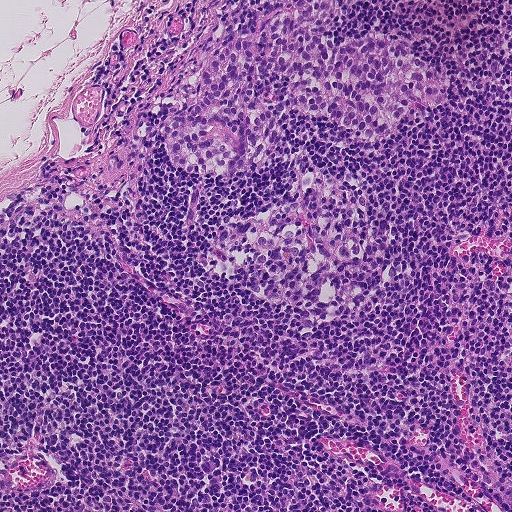
A 0.46-mm field of an H&E-stained sentinel lymph node from a breast-cancer patient (whole-slide image), shown at about 10×.
One metastatic tumour region; its boundary, reduced to 22 corners and listed clockwise: (270, 0), (354, 0), (325, 34), (334, 44), (377, 31), (408, 38), (413, 54), (450, 79), (446, 101), (433, 120), (404, 116), (366, 143), (327, 116), (288, 110), (268, 166), (230, 179), (174, 168), (161, 129), (169, 106), (190, 109), (210, 58), (285, 8).
The annotated tumour makes up about 10% of the crop.